Image:
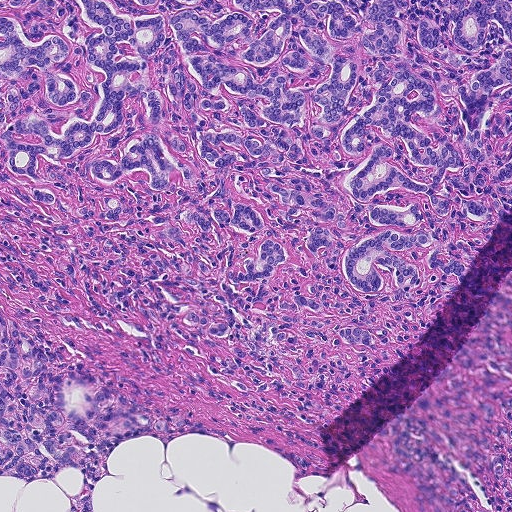
A 0.46-mm field of an H&E-stained sentinel lymph node from a breast-cancer patient (whole-slide image), shown at about 10×.
Question:
Is any metastatic breast cancer visible in this crop?
Answer:
Yes.
Outlines of two tumour regions, largest first (closed clockwise paths, crop pixels): region 1: (0, 0), (357, 0), (359, 13), (373, 0), (508, 0), (511, 206), (428, 331), (322, 430), (329, 479), (293, 480), (284, 458), (259, 444), (190, 433), (114, 444), (91, 511), (68, 511), (83, 493), (80, 472), (0, 477); region 2: (511, 268), (511, 511), (404, 511), (354, 458), (426, 392).
About 90% of the image area is annotated as tumour.

Image:
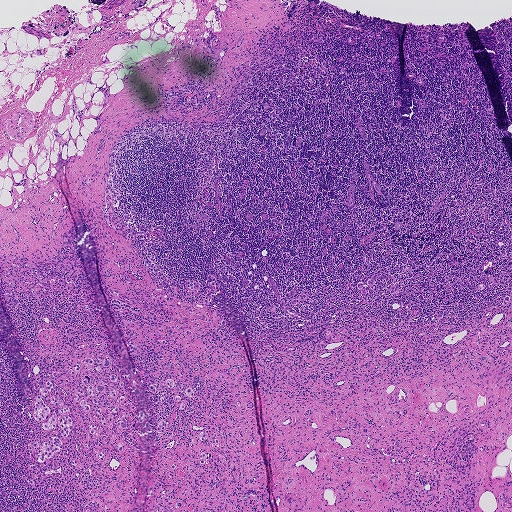
This is a crop of a whole-slide image: an H&E-stained breast-cancer sentinel lymph node section at roughly 2.5× magnification (the crop spans about 1.9 mm).
Question:
Is any metastatic breast cancer visible in this crop?
Answer:
Yes.
The eight largest tumour regions' boundaries, simplified and listed clockwise, largest first: region 1: (48, 381), (52, 382), (54, 389), (51, 392), (48, 391), (47, 396), (57, 397), (69, 408), (72, 425), (66, 438), (63, 438), (61, 435), (61, 428), (54, 429), (63, 444), (63, 448), (61, 451), (54, 453), (52, 458), (39, 462), (34, 458), (29, 459), (27, 452), (35, 440), (41, 441), (42, 422), (37, 421), (32, 416), (33, 401), (34, 397), (40, 395), (38, 387); region 2: (116, 374), (124, 384), (122, 386), (115, 383), (116, 389), (126, 400), (122, 403), (116, 397), (111, 399), (109, 393), (113, 388), (105, 388), (107, 399), (102, 407), (116, 404), (118, 413), (124, 415), (122, 420), (126, 428), (109, 421), (107, 427), (104, 426), (100, 418), (102, 416), (96, 412), (89, 418), (72, 397), (76, 386), (84, 390), (87, 386), (81, 382), (83, 376), (89, 375), (94, 386), (101, 382), (110, 384), (110, 375); region 3: (113, 298), (116, 298), (128, 305), (135, 306), (144, 311), (151, 311), (157, 315), (160, 312), (162, 313), (162, 316), (160, 316), (157, 316), (158, 318), (157, 321), (153, 321), (147, 319), (143, 313), (136, 313), (126, 309), (116, 311), (111, 307), (111, 300); region 4: (89, 357), (95, 360), (99, 358), (108, 358), (110, 361), (110, 364), (107, 366), (101, 365), (103, 369), (101, 372), (98, 372), (85, 368), (81, 362), (83, 359); region 5: (210, 274), (213, 275), (218, 281), (219, 288), (219, 291), (217, 293), (213, 293), (210, 294), (212, 301), (209, 303), (206, 304), (203, 303), (204, 300), (207, 299), (204, 294), (205, 290), (207, 288), (214, 289), (213, 288), (208, 284), (206, 280), (207, 275); region 6: (374, 276), (376, 279), (376, 282), (369, 287), (367, 294), (364, 295), (360, 293), (357, 283), (361, 282), (365, 282), (370, 277); region 7: (160, 420), (163, 420), (166, 421), (168, 427), (167, 430), (173, 431), (173, 435), (173, 438), (171, 439), (168, 438), (166, 436), (167, 433), (165, 431), (165, 428), (164, 431), (161, 433), (158, 432), (156, 430), (157, 423); region 8: (189, 279), (199, 282), (200, 285), (199, 288), (196, 290), (189, 289), (187, 287), (185, 283), (186, 280).
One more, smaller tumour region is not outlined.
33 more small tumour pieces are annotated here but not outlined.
About 5% of the image area is annotated as tumour.

Image:
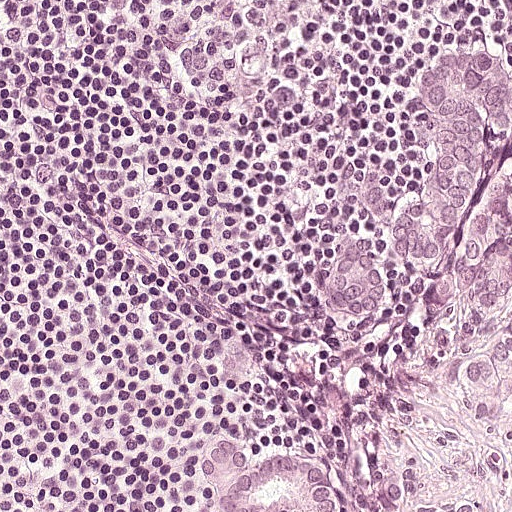
A 0.25-mm field of an H&E-stained sentinel lymph node from a breast-cancer patient (whole-slide image), shown at about 20×.
Question:
Is any metastatic breast cancer visible in this crop?
Answer:
Yes.
One metastatic tumour region; its boundary, reduced to 22 corners and listed clockwise: (511, 49), (511, 464), (494, 425), (432, 371), (389, 508), (224, 511), (196, 470), (214, 425), (382, 484), (398, 354), (359, 344), (324, 302), (339, 249), (361, 234), (390, 254), (394, 306), (407, 312), (413, 278), (396, 226), (426, 199), (416, 75), (437, 51).
About 20% of this field is tumour.

Image:
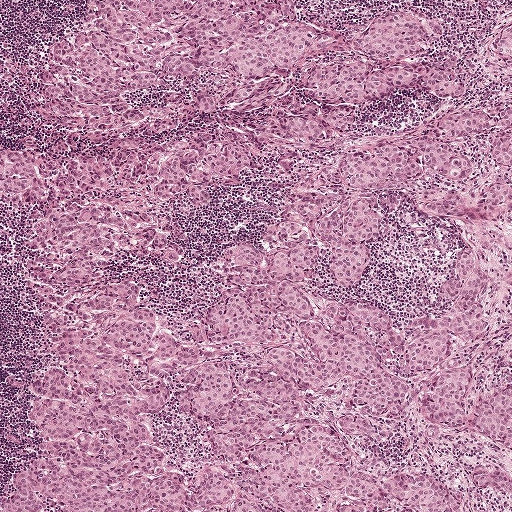
Lymph node section stained with H&E, from a whole-slide image of a breast-cancer sentinel node. Magnification about 5×, about 1 mm across the frame.
Question:
Is any metastatic breast cancer visible in this crop?
Answer:
Yes.
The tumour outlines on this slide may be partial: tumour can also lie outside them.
The outlined metastatic tumour's edge, as a closed clockwise path of 23 points: (87, 0), (295, 0), (297, 15), (337, 32), (412, 6), (445, 29), (419, 58), (454, 50), (466, 94), (332, 102), (292, 90), (250, 116), (204, 114), (154, 135), (142, 132), (144, 120), (86, 129), (40, 112), (37, 72), (50, 65), (55, 41), (72, 43), (88, 25).
The annotated tumour makes up about 15% of the crop.